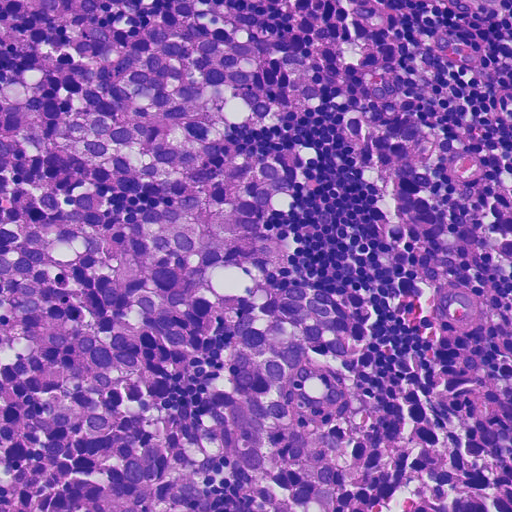
Lymph node section stained with H&E, from a whole-slide image of a breast-cancer sentinel node. Magnification about 20×, about 0.23 mm across the frame.
Question: Where is the metastatic tumour in this field? Give each region's outline as (x, y) pixel points.
Answer: One metastatic tumour region; its boundary, reduced to 19 corners and listed clockwise: (0, 0), (138, 0), (136, 26), (165, 0), (249, 1), (316, 86), (235, 142), (303, 140), (270, 223), (298, 275), (366, 318), (352, 366), (406, 415), (411, 462), (388, 511), (273, 511), (218, 457), (217, 511), (0, 511).
About 65% of the image area is annotated as tumour.